H&E-stained section of a sentinel lymph node (breast cancer), from a whole-slide image, viewed at about 20×: the field is about 0.25 mm across.
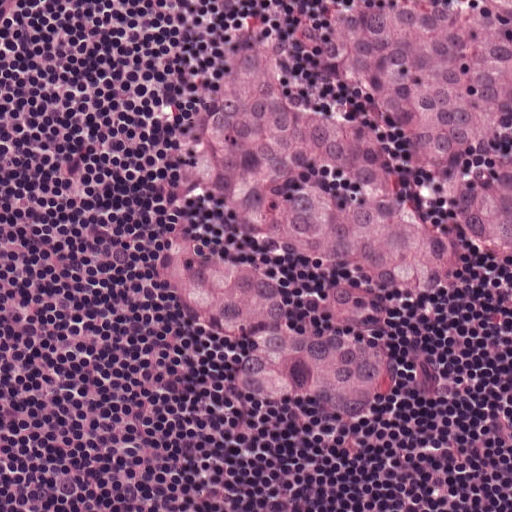
Tumour region outline (a closed clockwise path, crop pixels): (311, 0), (511, 0), (511, 268), (458, 248), (470, 294), (404, 343), (360, 423), (280, 424), (166, 308), (164, 228), (202, 70), (254, 4), (278, 22), (294, 104), (358, 104).
About 45% of the image area is annotated as tumour.